Image:
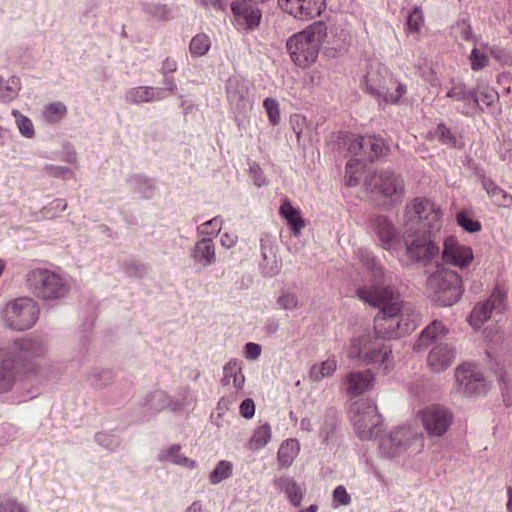
This is a crop of a whole-slide image: an H&E-stained breast-cancer sentinel lymph node section at roughly 40× magnification (the crop spans about 0.12 mm).
Question:
Outline the metastatic carcinoma in this image, as closed paths of (x, y) pixel coordinates.
Answer:
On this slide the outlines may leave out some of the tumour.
Boundaries of four metastatic tumour regions, simplified and listed clockwise, largest first: region 1: (195, 1), (398, 1), (435, 109), (493, 180), (511, 275), (511, 426), (495, 475), (477, 488), (374, 485), (337, 333), (337, 222), (322, 164), (308, 133), (232, 59); region 2: (0, 249), (56, 249), (101, 267), (111, 299), (106, 304), (106, 378), (101, 388), (46, 407), (1, 411); region 3: (0, 463), (9, 464), (20, 475), (20, 483), (25, 483), (30, 491), (38, 493), (49, 506), (49, 509), (55, 511), (0, 511); region 4: (454, 0), (511, 0), (511, 54), (509, 54), (509, 44), (504, 39), (504, 26), (501, 26), (501, 20), (472, 7), (454, 2).
The annotated tumour makes up about 35% of the crop.